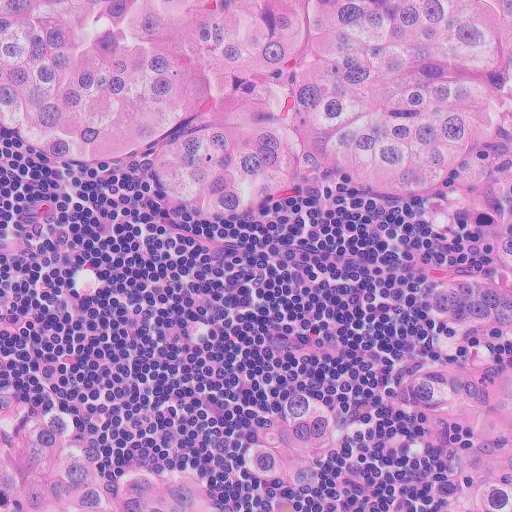
Lymph node section stained with H&E, from a whole-slide image of a breast-cancer sentinel node. Magnification about 20×, about 0.26 mm across the frame.
Two metastatic tumour regions, each outlined as a closed clockwise path in crop pixels (x, y), largest first: region 1: (0, 0), (511, 0), (511, 511), (344, 506), (254, 438), (354, 394), (442, 462), (400, 354), (414, 242), (0, 164); region 2: (0, 362), (116, 397), (197, 476), (260, 511), (0, 511).
The annotated tumour makes up about 65% of the crop.